Question: 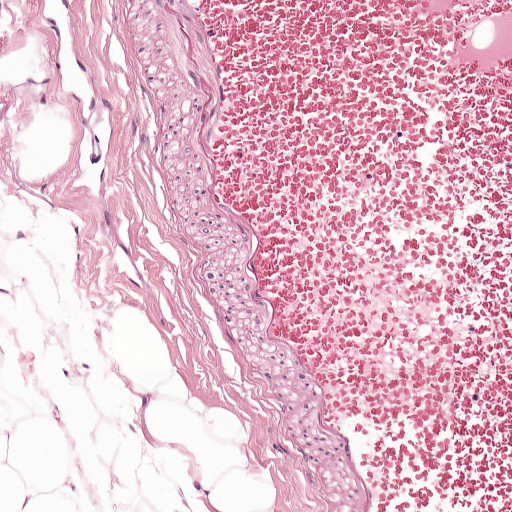
Which magnification is this H&E lymph node field most likely shown at?

Choices:
 (A) about 10×
 (B) about 40×
 (C) about 2.5×
 (D) about 20×
 (E) about 5×

Answer: (A) about 10×
This is a crop of a whole-slide image: an H&E-stained breast-cancer sentinel lymph node section at roughly 10× magnification (the crop spans about 0.5 mm).